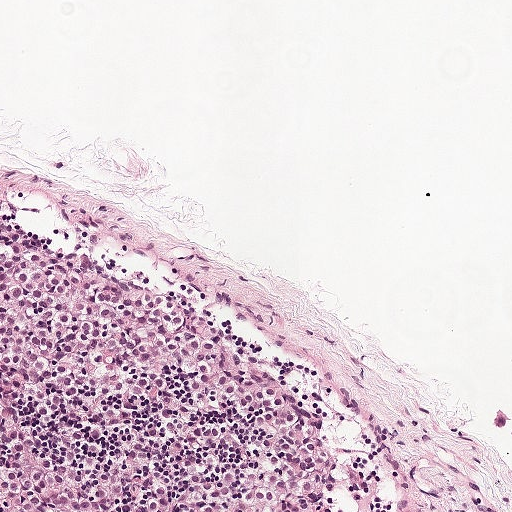
H&E-stained section of a sentinel lymph node (breast cancer), from a whole-slide image, viewed at about 10×: the field is about 0.5 mm across.
The outlined metastatic tumour's edge, as a closed clockwise path of 6 points: (0, 201), (132, 239), (214, 283), (319, 410), (348, 511), (0, 511).
Tumour covers about 30% of the frame.